H&E-stained section of a sentinel lymph node (breast cancer), from a whole-slide image, viewed at about 10×: the field is about 0.5 mm across.
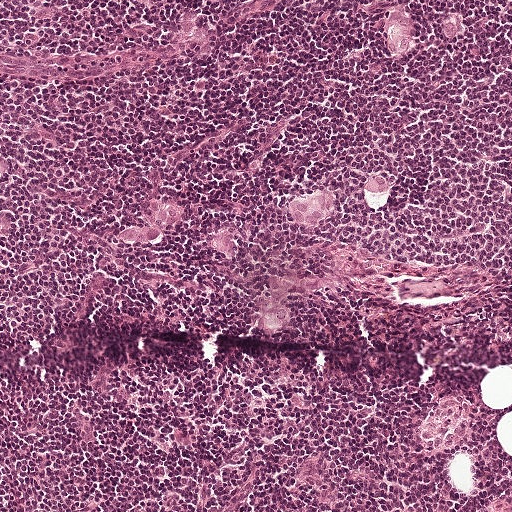
Outlines of five tumour regions, largest first (closed clockwise paths, crop pixels): region 1: (317, 188), (326, 192), (334, 199), (334, 215), (328, 220), (319, 219), (313, 227), (292, 218), (286, 207), (290, 196); region 2: (169, 199), (178, 201), (183, 206), (183, 213), (168, 227), (158, 227), (160, 230), (159, 238), (148, 240), (143, 243), (126, 239), (119, 234), (122, 228), (132, 224), (155, 226), (153, 225), (153, 218), (155, 205); region 3: (390, 8), (402, 8), (413, 19), (408, 32), (410, 44), (401, 55), (389, 53), (385, 49), (381, 34), (383, 18); region 4: (217, 229), (231, 232), (234, 235), (235, 242), (238, 250), (237, 257), (222, 256), (216, 253), (214, 247), (205, 242), (206, 233); region 5: (0, 152), (6, 154), (11, 160), (6, 177), (0, 179).
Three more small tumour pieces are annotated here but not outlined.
Tumour covers under 5% of the frame.